A 0.46-mm field of an H&E-stained sentinel lymph node from a breast-cancer patient (whole-slide image), shown at about 10×.
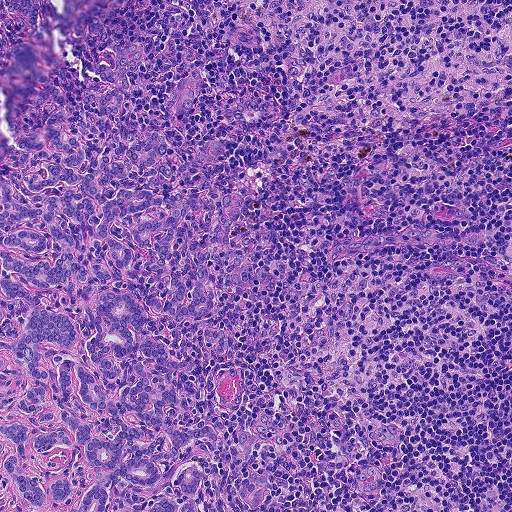
Question: Is there metastatic carcinoma in this field?
Answer: Yes.
Boundaries of two metastatic tumour regions, simplified and listed clockwise, largest first: region 1: (89, 16), (148, 57), (128, 76), (132, 130), (172, 124), (190, 68), (282, 114), (257, 138), (202, 100), (183, 120), (223, 140), (246, 206), (231, 235), (255, 239), (245, 287), (201, 324), (235, 354), (192, 416), (226, 444), (268, 412), (286, 429), (282, 466), (268, 443), (251, 460), (256, 508), (233, 464), (209, 508), (0, 511), (0, 161), (15, 147), (0, 78), (10, 85), (14, 130), (57, 72), (79, 104), (93, 60), (116, 60); region 2: (0, 0), (46, 0), (47, 11), (39, 32), (15, 43), (0, 63).
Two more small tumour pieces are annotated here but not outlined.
Tumour covers about 40% of the frame.